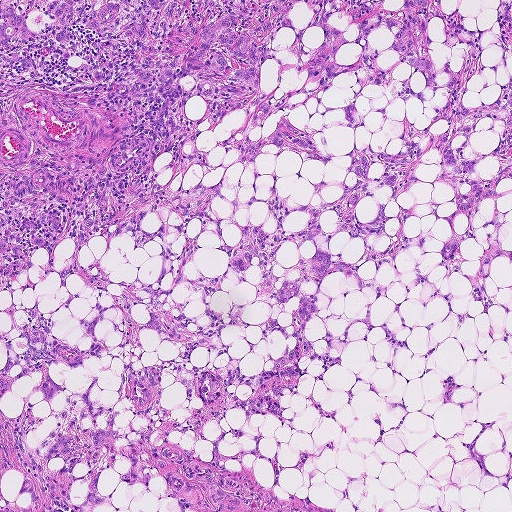
H&E-stained section of a sentinel lymph node (breast cancer), from a whole-slide image, viewed at about 5×: the field is about 0.93 mm across.
Question: Describe where the metastatic carcinoma lies in this crop.
Answer: One metastatic tumour region; its boundary, reduced to 30 corners and listed clockwise: (0, 0), (511, 0), (482, 277), (446, 89), (378, 27), (349, 128), (290, 10), (260, 85), (306, 99), (247, 135), (336, 156), (244, 167), (235, 108), (170, 188), (234, 245), (406, 114), (427, 241), (285, 242), (277, 289), (326, 248), (388, 296), (325, 276), (295, 421), (168, 438), (334, 451), (272, 486), (250, 455), (217, 470), (164, 447), (0, 511).
About 65% of this field is tumour.